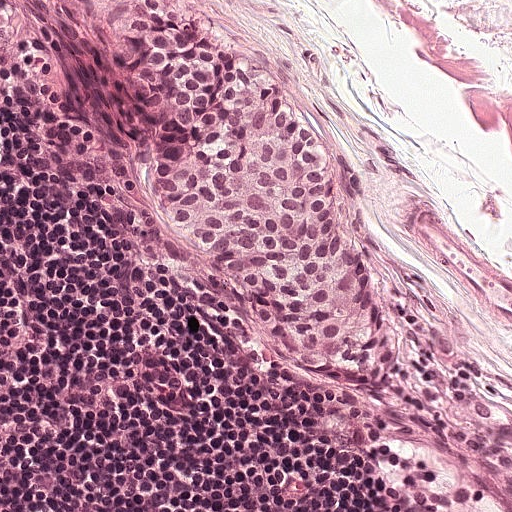
This is a crop of a whole-slide image: an H&E-stained breast-cancer sentinel lymph node section at roughly 20× magnification (the crop spans about 0.25 mm).
One metastatic tumour region; its boundary, reduced to 14 corners and listed clockwise: (46, 0), (171, 0), (310, 122), (336, 164), (366, 263), (386, 288), (399, 388), (392, 408), (340, 408), (284, 377), (217, 270), (176, 242), (153, 138), (123, 63).
The annotated tumour makes up about 25% of the crop.